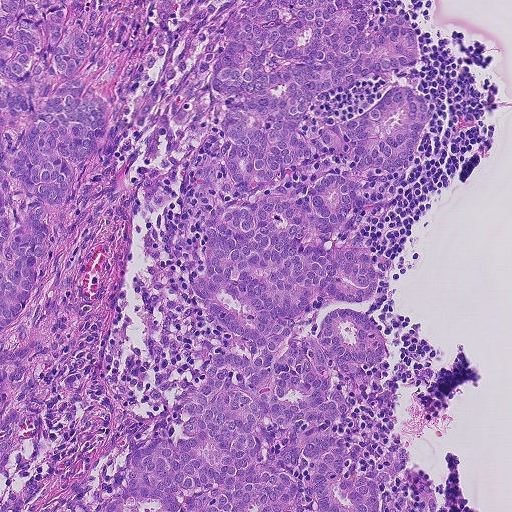
A 0.46-mm field of an H&E-stained sentinel lymph node from a breast-cancer patient (whole-slide image), shown at about 10×.
Tumour region outline (a closed clockwise path, crop pixels): (0, 0), (375, 0), (376, 12), (413, 22), (433, 119), (405, 188), (358, 236), (392, 255), (394, 273), (362, 312), (389, 358), (351, 399), (346, 436), (362, 446), (358, 472), (403, 442), (412, 459), (387, 486), (403, 511), (0, 511).
About 75% of the image area is annotated as tumour.